Image:
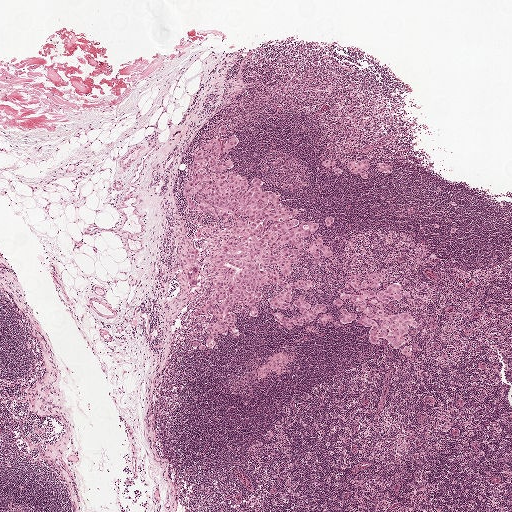
This is a crop of a whole-slide image: an H&E-stained breast-cancer sentinel lymph node section at roughly 2.5× magnification (the crop spans about 2.0 mm).
Question:
Is any metastatic breast cancer visible in this crop?
Answer:
Yes.
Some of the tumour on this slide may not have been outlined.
Outlines of six tumour regions, largest first (closed clockwise paths, crop pixels): region 1: (224, 126), (240, 139), (229, 171), (246, 177), (247, 190), (259, 177), (301, 223), (320, 225), (312, 240), (323, 238), (333, 258), (319, 262), (302, 250), (315, 286), (293, 296), (325, 302), (327, 311), (285, 329), (275, 314), (300, 311), (270, 304), (281, 290), (272, 284), (260, 317), (239, 312), (236, 338), (227, 330), (219, 348), (196, 350), (187, 337), (204, 321), (194, 314), (209, 296), (224, 229), (190, 211), (183, 195), (198, 156); region 2: (384, 272), (384, 280), (374, 288), (376, 293), (386, 292), (389, 285), (398, 283), (406, 295), (401, 300), (390, 299), (386, 311), (407, 312), (418, 325), (417, 328), (409, 326), (403, 337), (411, 348), (411, 354), (404, 356), (402, 347), (394, 346), (384, 338), (375, 345), (371, 344), (371, 330), (355, 321), (336, 328), (343, 308), (364, 314), (352, 300), (340, 306), (334, 300), (343, 293), (360, 294), (351, 283), (351, 275), (356, 275), (360, 283), (372, 274); region 3: (191, 253), (196, 254), (200, 272), (198, 284), (194, 286), (187, 280), (189, 266), (186, 258), (187, 255); region 4: (366, 160), (370, 164), (370, 168), (367, 171), (367, 178), (365, 179), (352, 173), (347, 168), (347, 164), (348, 163); region 5: (382, 162), (388, 163), (391, 165), (391, 170), (390, 173), (382, 173), (378, 171), (377, 166), (378, 164); region 6: (328, 158), (331, 158), (336, 161), (336, 165), (333, 168), (330, 168), (322, 165), (322, 163), (323, 161), (328, 162), (329, 161), (328, 159).
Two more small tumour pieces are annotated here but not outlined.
The annotated tumour makes up about 10% of the crop.

Image:
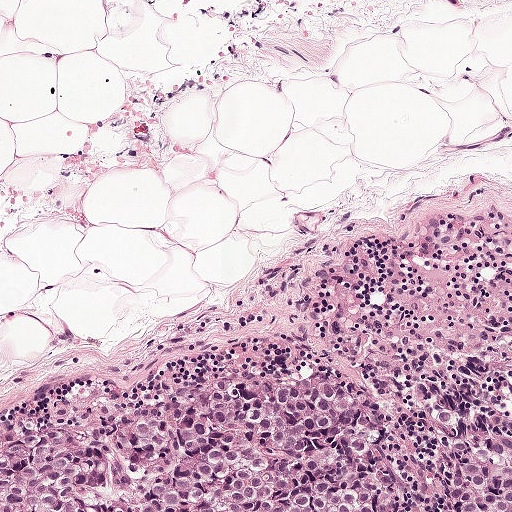
This is a crop of a whole-slide image: an H&E-stained breast-cancer sentinel lymph node section at roughly 10× magnification (the crop spans about 0.5 mm).
Question:
Is any metastatic breast cancer visible in this crop?
Answer:
Yes.
Tumour region outline (a closed clockwise path, crop pixels): (511, 244), (511, 511), (0, 511), (0, 422), (62, 386), (267, 330), (300, 303), (378, 272).
The annotated tumour makes up about 35% of the crop.

Image:
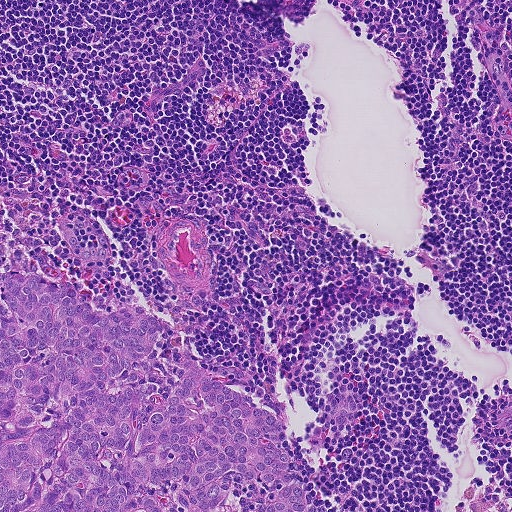
Lymph node section stained with H&E, from a whole-slide image of a breast-cancer sentinel node. Magnification about 10×, about 0.46 mm across the frame.
Question:
Is any metastatic breast cancer visible in this crop?
Answer:
Yes.
One metastatic tumour region; its boundary, reduced to 22 corners and listed clockwise: (0, 184), (103, 222), (108, 253), (100, 266), (70, 258), (49, 216), (22, 233), (34, 262), (82, 300), (96, 308), (90, 293), (105, 296), (115, 308), (155, 314), (178, 362), (180, 346), (205, 363), (252, 370), (285, 415), (297, 477), (320, 508), (0, 511).
About 25% of the image area is annotated as tumour.

Image:
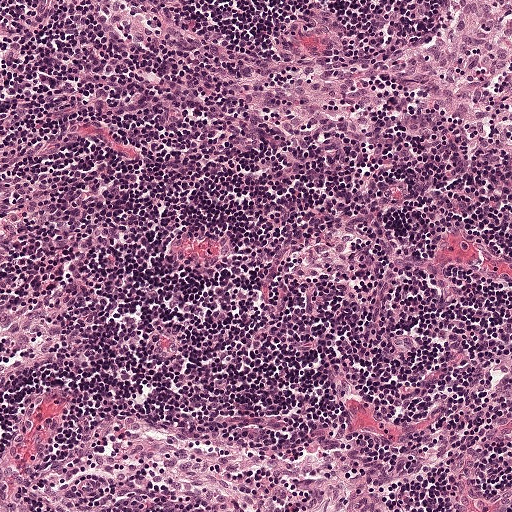
This is a crop of a whole-slide image: an H&E-stained breast-cancer sentinel lymph node section at roughly 10× magnification (the crop spans about 0.5 mm).
Question:
Is any metastatic breast cancer visible in this crop?
Answer:
No. No metastatic tumour is outlined in this field.